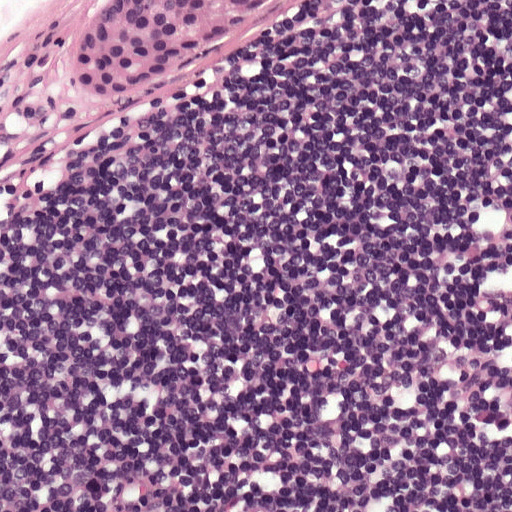
H&E-stained section of a sentinel lymph node (breast cancer), from a whole-slide image, viewed at about 20×: the field is about 0.25 mm across.
Tumour region outline (a closed clockwise path, crop pixels): (106, 0), (271, 0), (216, 46), (125, 100), (76, 90), (66, 60).
About 5% of the image area is annotated as tumour.